A 0.23-mm field of an H&E-stained sentinel lymph node from a breast-cancer patient (whole-slide image), shown at about 20×.
Image:
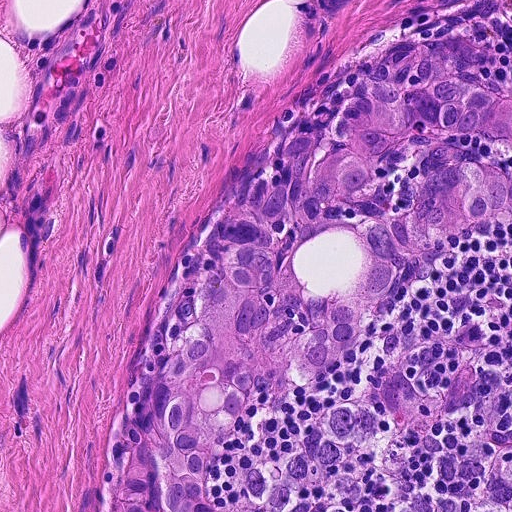
Question:
Where is the metastatic tumour in this field? Give each region's outline as (x, y) pixel points.
Answer:
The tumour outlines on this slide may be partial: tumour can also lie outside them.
Metastatic tumour outline, simplified to 24 points and listed clockwise in crop pixels (x, y): (462, 32), (494, 45), (470, 70), (511, 79), (511, 212), (442, 248), (352, 359), (251, 401), (206, 500), (239, 499), (264, 456), (446, 331), (486, 330), (494, 385), (421, 422), (406, 474), (446, 489), (439, 440), (505, 391), (511, 511), (107, 511), (114, 425), (199, 228), (338, 80).
About 45% of the image area is annotated as tumour.